Question: 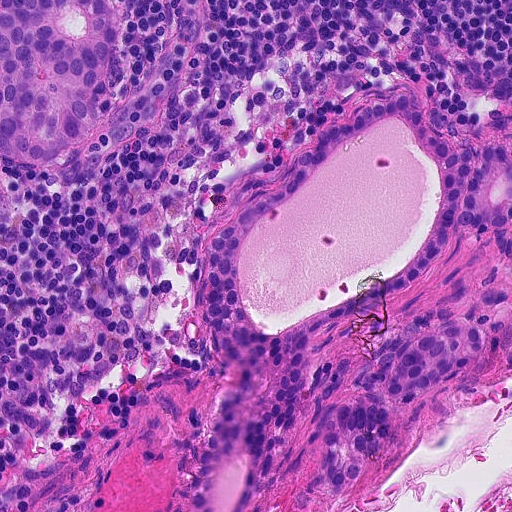
At roughly what magnification is this field shown?

Choices:
 (A) about 20×
 (B) about 10×
 (C) about 40×
 (D) about 2.5×
 (E) about 5×

Answer: (A) about 20×
This is a crop of a whole-slide image: an H&E-stained breast-cancer sentinel lymph node section at roughly 20× magnification (the crop spans about 0.23 mm).
Boundaries of three metastatic tumour regions, simplified and listed clockwise, largest first: region 1: (388, 93), (421, 93), (430, 126), (454, 150), (492, 140), (511, 146), (511, 231), (456, 232), (417, 284), (306, 345), (302, 395), (267, 431), (245, 511), (192, 511), (196, 460), (234, 367), (205, 329), (210, 240), (278, 186), (318, 129); region 2: (0, 0), (115, 0), (122, 5), (123, 22), (102, 112), (104, 128), (80, 152), (48, 167), (32, 167), (0, 154); region 3: (443, 308), (483, 332), (478, 368), (418, 404), (402, 407), (385, 401), (393, 416), (394, 435), (386, 450), (370, 458), (354, 488), (337, 493), (325, 482), (315, 449), (304, 445), (312, 418), (324, 407), (358, 396), (354, 384), (368, 354), (426, 310).
About 35% of this field is tumour.
Question: 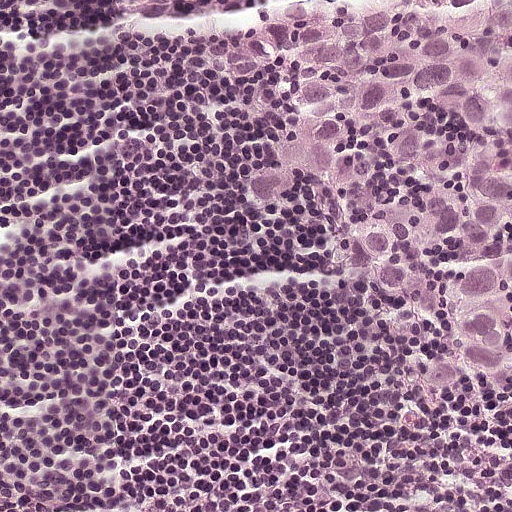
At roughly what magnification is this field shown?

Choices:
 (A) about 5×
 (B) about 10×
 (C) about 40×
 (D) about 2.5×
 (E) about 20×

Answer: (E) about 20×
Lymph node section stained with H&E, from a whole-slide image of a breast-cancer sentinel node. Magnification about 20×, about 0.25 mm across the frame.
Metastatic tumour is annotated in this field.
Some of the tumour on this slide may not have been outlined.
The outlined metastatic tumour's edge, as a closed clockwise path of 6 points: (77, 0), (511, 0), (511, 439), (412, 410), (271, 304), (192, 160).
About 45% of the image area is annotated as tumour.
Question: 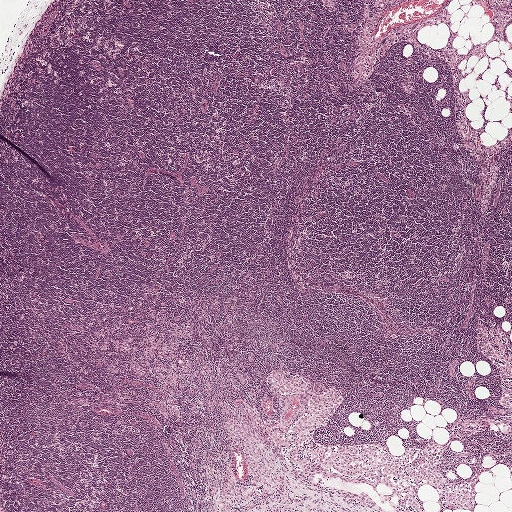
At roughly what magnification is this field shown?

Choices:
 (A) about 2.5×
 (B) about 20×
 (C) about 5×
 (D) about 40×
 (E) about 10×

Answer: (A) about 2.5×
This is a crop of a whole-slide image: an H&E-stained breast-cancer sentinel lymph node section at roughly 2.5× magnification (the crop spans about 2.0 mm).
Metastatic tumour outline, simplified to 18 points and listed clockwise in crop pixels (x, y): (231, 408), (252, 421), (262, 433), (269, 458), (273, 464), (275, 464), (269, 479), (262, 476), (255, 481), (251, 480), (248, 476), (246, 453), (238, 447), (231, 437), (220, 430), (225, 423), (226, 416), (222, 410).
Tumour covers under 5% of the frame.
Question: 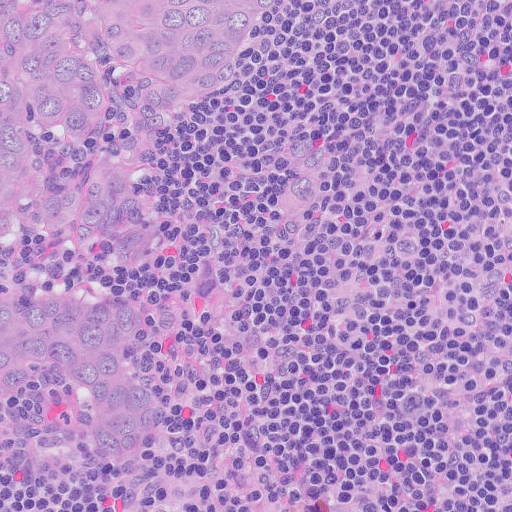
At roughly what magnification is this field shown?

Choices:
 (A) about 5×
 (B) about 2.5×
 (C) about 10×
 (D) about 40×
 (E) about 20×

Answer: (E) about 20×
H&E-stained section of a sentinel lymph node (breast cancer), from a whole-slide image, viewed at about 20×: the field is about 0.26 mm across.
Two metastatic tumour regions, each outlined as a closed clockwise path in crop pixels (x, y), largest first: region 1: (0, 0), (280, 0), (204, 126), (170, 158), (158, 202), (169, 228), (162, 270), (119, 271), (36, 244), (0, 255); region 2: (0, 261), (30, 284), (118, 290), (158, 309), (166, 350), (156, 436), (126, 468), (0, 455).
About 30% of this field is tumour.